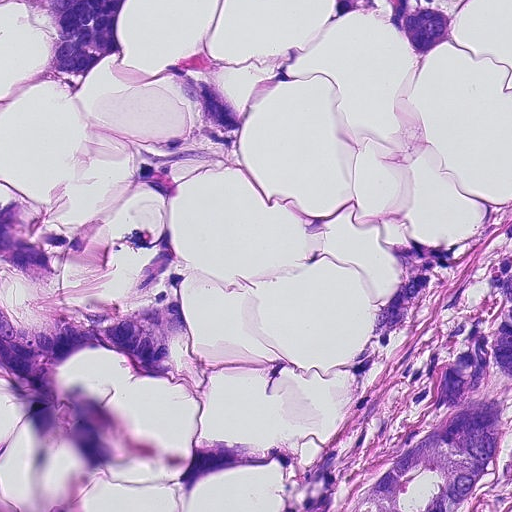
This is a crop of a whole-slide image: an H&E-stained breast-cancer sentinel lymph node section at roughly 20× magnification (the crop spans about 0.23 mm).
This field holds annotated metastatic tumour.
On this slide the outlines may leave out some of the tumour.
Outlines of two tumour regions, largest first (closed clockwise paths, crop pixels): region 1: (0, 0), (128, 0), (130, 72), (194, 46), (302, 52), (258, 98), (248, 163), (204, 164), (179, 186), (204, 391), (103, 348), (68, 356), (64, 388), (158, 444), (313, 446), (390, 299), (399, 266), (378, 240), (476, 229), (488, 196), (511, 196), (511, 511), (0, 511), (0, 492), (24, 506), (0, 384), (0, 197), (86, 220), (128, 164), (118, 132), (176, 136), (192, 107), (174, 79), (134, 88), (109, 65), (71, 91), (15, 94), (54, 28); region 2: (359, 0), (469, 0), (450, 37), (428, 65), (414, 56), (393, 30), (366, 10).
About 50% of the image area is annotated as tumour.